Question: 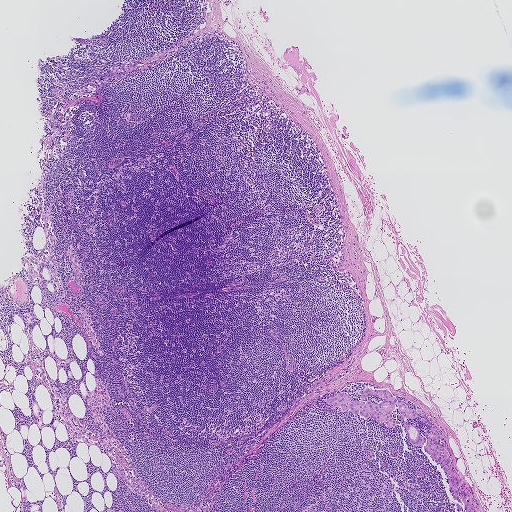
A 1.9-mm field of an H&E-stained sentinel lymph node from a breast-cancer patient (whole-slide image), shown at about 2.5×.
What fraction of the image area is metastatic tumour?

Choices:
 (A) about 25% to 45%
 (B) about 50% or more
 (C) none: no tumour is outlined
 (D) about 5% or less
 (E) about 10% to 20%

Answer: (D) about 5% or less
Under 5% of the field is tumour.
Tumour region outline (a closed clockwise path, crop pixels): (387, 389), (421, 410), (429, 423), (418, 414), (406, 419), (420, 436), (432, 433), (432, 422), (438, 429), (445, 440), (438, 444), (445, 448), (459, 480), (458, 492), (473, 501), (475, 511), (464, 510), (451, 496), (447, 476), (424, 444), (409, 442), (404, 422), (397, 419), (398, 406), (391, 412), (396, 423), (390, 428), (349, 408), (342, 412), (325, 398), (344, 392), (354, 400), (377, 404), (384, 399), (373, 396), (362, 400), (363, 391).